Question: 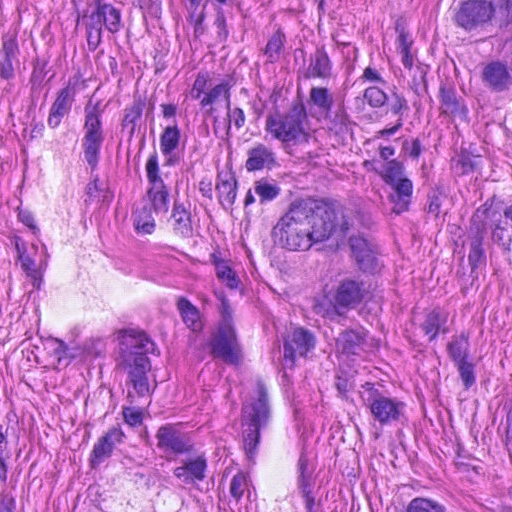
Which magnification is this H&E lymph node field most likely shown at?

Choices:
 (A) about 2.5×
 (B) about 20×
 (C) about 10×
 (D) about 5×
 (E) about 40×

Answer: (E) about 40×
This is a crop of a whole-slide image: an H&E-stained breast-cancer sentinel lymph node section at roughly 40× magnification (the crop spans about 0.12 mm).
Metastatic tumour is annotated in this field.
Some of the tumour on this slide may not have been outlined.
Boundaries of four metastatic tumour regions, simplified and listed clockwise, largest first: region 1: (308, 0), (511, 0), (511, 288), (485, 260), (437, 112), (380, 137), (322, 112); region 2: (322, 188), (383, 218), (406, 281), (350, 322), (285, 295), (237, 241), (260, 196); region 3: (114, 442), (176, 474), (203, 511), (78, 511), (78, 502); region 4: (379, 458), (439, 477), (466, 511), (371, 511), (370, 483).
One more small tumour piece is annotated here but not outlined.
About 20% of the image area is annotated as tumour.